Image:
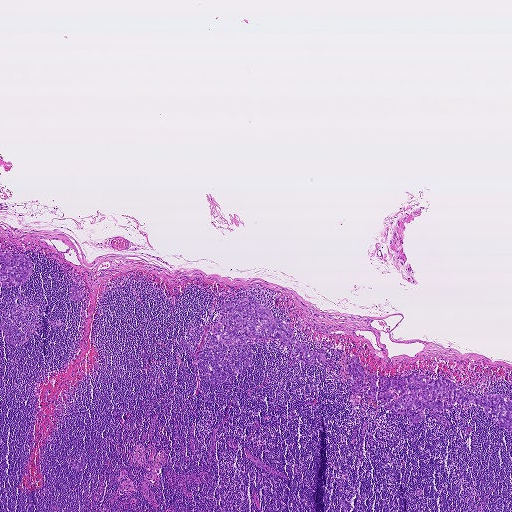
Lymph node section stained with H&E, from a whole-slide image of a breast-cancer sentinel node. Magnification about 2.5×, about 1.9 mm across the frame.
Question:
Trace the edge of each tumour region in this crop, as (x, y) pixel points.
Answer:
Outlines of four tumour regions, largest first (closed clockwise paths, crop pixels): region 1: (354, 356), (363, 366), (364, 370), (390, 377), (410, 369), (432, 378), (444, 376), (457, 385), (465, 387), (465, 395), (481, 397), (498, 394), (511, 398), (511, 432), (488, 418), (483, 407), (471, 403), (465, 406), (458, 402), (445, 413), (424, 406), (419, 412), (423, 414), (422, 420), (412, 423), (408, 416), (410, 407), (392, 411), (373, 400), (365, 390), (351, 391), (345, 374); region 2: (248, 298), (268, 308), (272, 316), (278, 318), (290, 328), (296, 339), (306, 344), (309, 350), (323, 350), (326, 358), (324, 365), (303, 364), (297, 358), (299, 354), (294, 345), (282, 346), (276, 339), (224, 345), (217, 342), (211, 330), (214, 324), (222, 320), (221, 306); region 3: (0, 252), (10, 254), (27, 254), (30, 258), (32, 270), (24, 284), (0, 287); region 4: (75, 282), (83, 291), (84, 296), (82, 301), (76, 302), (71, 300), (68, 295), (69, 287).
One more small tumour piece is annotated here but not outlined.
Tumour covers about 5% of the frame.